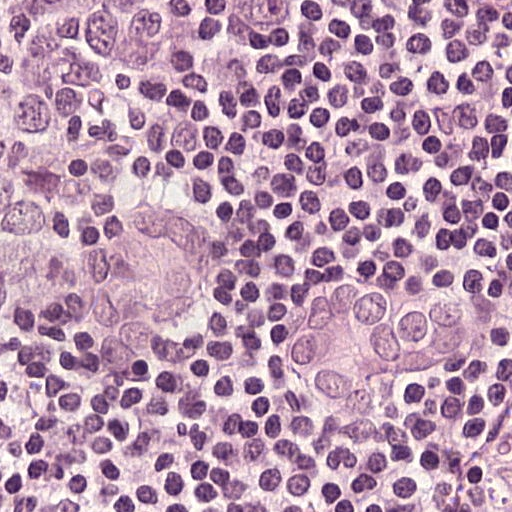
A 0.12-mm field of an H&E-stained sentinel lymph node from a breast-cancer patient (whole-slide image), shown at about 40×.
Boundaries of four metastatic tumour regions, simplified and listed clockwise, largest first: region 1: (331, 272), (387, 287), (448, 286), (473, 309), (466, 359), (424, 379), (397, 379), (368, 412), (331, 405), (316, 394), (294, 365), (289, 340), (298, 309); region 2: (145, 204), (185, 204), (210, 215), (217, 243), (210, 281), (196, 291), (185, 318), (168, 324), (138, 364), (119, 367), (98, 360), (81, 280), (85, 245), (129, 223); region 3: (0, 0), (122, 0), (122, 51), (106, 65), (94, 106), (46, 137), (15, 137), (2, 131); region 4: (0, 161), (22, 173), (31, 187), (37, 189), (49, 210), (51, 222), (51, 241), (44, 268), (30, 279), (10, 279), (2, 274).
The annotated tumour makes up about 20% of the crop.